Image:
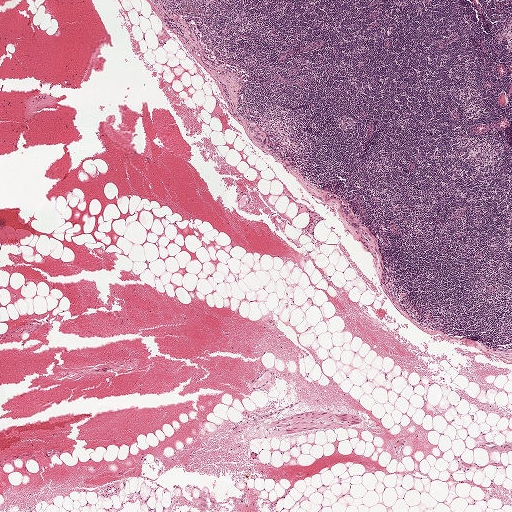
H&E-stained section of a sentinel lymph node (breast cancer), from a whole-slide image, viewed at about 2.5×: the field is about 2.0 mm across.
Question:
Trace the edge of each tumour region in this crop, as (x, y) pixel points.
Answer:
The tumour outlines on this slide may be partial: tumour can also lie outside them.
The outlined metastatic tumour's edge, as a closed clockwise path of 8 points: (250, 122), (256, 122), (265, 133), (266, 142), (265, 146), (260, 146), (251, 140), (247, 129).
The annotated tumour makes up under 5% of the crop.